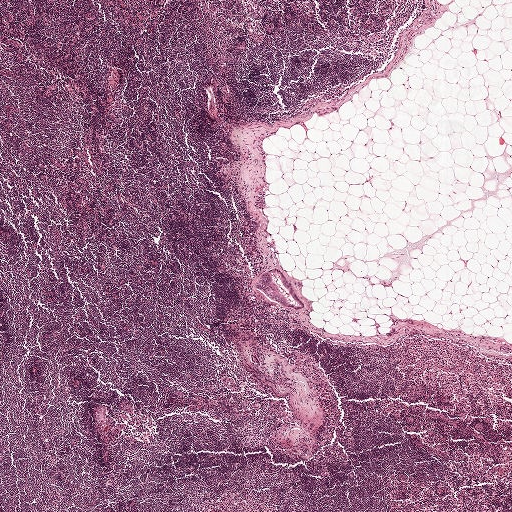
Lymph node section stained with H&E, from a whole-slide image of a breast-cancer sentinel node. Magnification about 2.5×, about 2.0 mm across the frame.
Boundaries of two metastatic tumour regions, simplified and listed clockwise, largest first: region 1: (276, 268), (276, 273), (272, 276), (276, 290), (280, 296), (280, 302), (272, 302), (269, 297), (254, 287), (256, 281), (266, 272); region 2: (98, 404), (107, 406), (108, 412), (108, 418), (100, 423), (96, 422), (96, 414), (92, 409), (93, 406).
The annotated tumour makes up under 5% of the crop.